This is a crop of a whole-slide image: an H&E-stained breast-cancer sentinel lymph node section at roughly 10× magnification (the crop spans about 0.46 mm).
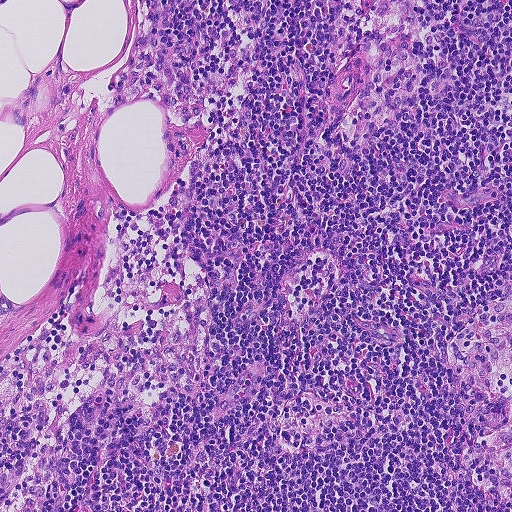
Question: Is any metastatic breast cancer visible in this crop?
Answer: No, this field holds no outlined metastasis.